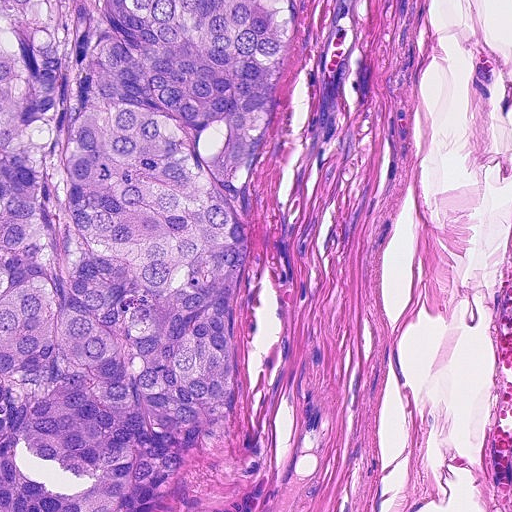
This is a crop of a whole-slide image: an H&E-stained breast-cancer sentinel lymph node section at roughly 20× magnification (the crop spans about 0.23 mm).
This field holds annotated metastatic tumour.
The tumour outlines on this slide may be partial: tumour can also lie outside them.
Tumour region outline (a closed clockwise path, crop pixels): (0, 0), (300, 0), (302, 24), (241, 202), (235, 433), (172, 506), (0, 511).
The annotated tumour makes up about 50% of the crop.